Image:
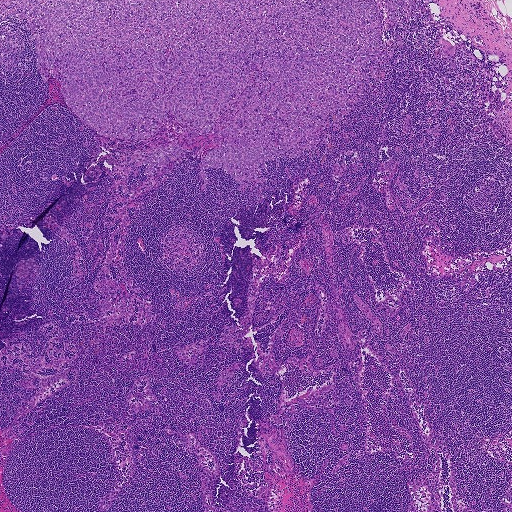
Lymph node section stained with H&E, from a whole-slide image of a breast-cancer sentinel node. Magnification about 2.5×, about 1.9 mm across the frame.
Question:
Where is the metastatic tumour in this field?
Answer:
The outlined metastatic tumour's edge, as a closed clockwise path of 38 points: (0, 0), (417, 0), (418, 9), (414, 21), (382, 30), (389, 40), (394, 30), (403, 45), (383, 78), (372, 78), (340, 121), (328, 118), (315, 150), (264, 163), (257, 178), (268, 189), (254, 181), (244, 194), (220, 167), (204, 169), (212, 184), (202, 191), (198, 166), (208, 143), (158, 179), (143, 162), (134, 166), (129, 153), (188, 130), (169, 119), (131, 145), (96, 133), (69, 108), (59, 79), (41, 80), (31, 35), (44, 32), (0, 20).
About 20% of the image area is annotated as tumour.